Question: 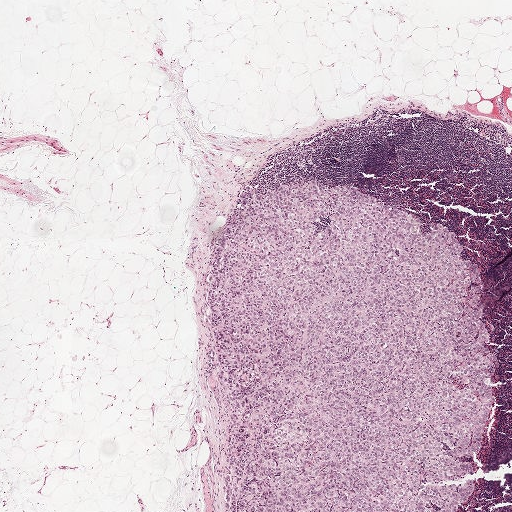
A 2.0-mm field of an H&E-stained sentinel lymph node from a breast-cancer patient (whole-slide image), shown at about 2.5×.
About how much of this crop is taken up by metastatic carcinoma?

Choices:
 (A) about 25% to 45%
 (B) about 50% or more
 (C) about 5% or less
 (D) about 10% to 20%
 (E) none: no tumour is outlined

Answer: (A) about 25% to 45%
About 30% of the field is tumour.
Metastatic tumour outline, simplified to 22 points and listed clockwise in crop pixels (x, y): (343, 184), (420, 218), (425, 233), (444, 225), (479, 268), (468, 333), (488, 328), (497, 356), (483, 380), (495, 399), (481, 447), (462, 458), (471, 474), (437, 484), (469, 484), (470, 495), (453, 511), (224, 511), (230, 410), (211, 362), (208, 273), (244, 186).